Image:
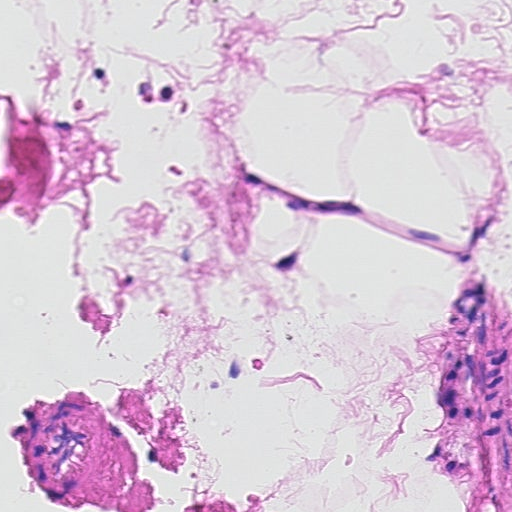
This is a crop of a whole-slide image: an H&E-stained breast-cancer sentinel lymph node section at roughly 20× magnification (the crop spans about 0.23 mm).
Question:
Is any metastatic breast cancer visible in this crop?
Answer:
No. No metastatic tumour is outlined in this field.